Image:
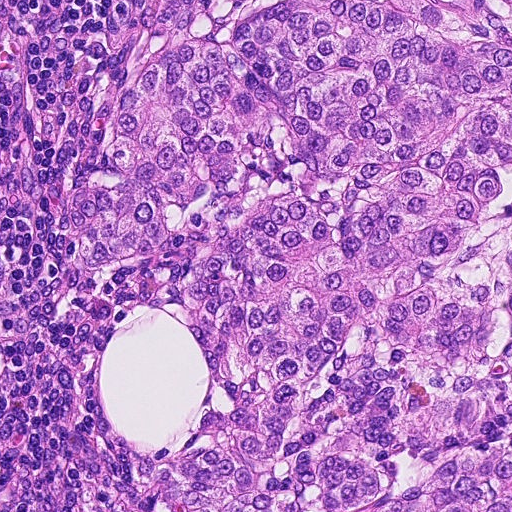
Lymph node section stained with H&E, from a whole-slide image of a breast-cancer sentinel node. Magnification about 20×, about 0.23 mm across the frame.
Question:
Outline the metastatic carcinoma in this image, as closed paths of (x, y) pixel coordinates.
Answer:
The outlined metastatic tumour's edge, as a closed clockwise path of 23 points: (190, 0), (511, 0), (511, 511), (153, 511), (156, 482), (133, 476), (145, 449), (172, 452), (207, 408), (204, 352), (178, 300), (186, 272), (279, 198), (307, 162), (277, 119), (226, 185), (174, 208), (142, 253), (86, 262), (64, 244), (68, 184), (112, 153), (136, 72).
The annotated tumour makes up about 70% of the crop.